This is a crop of a whole-slide image: an H&E-stained breast-cancer sentinel lymph node section at roughly 2.5× magnification (the crop spans about 1.9 mm).
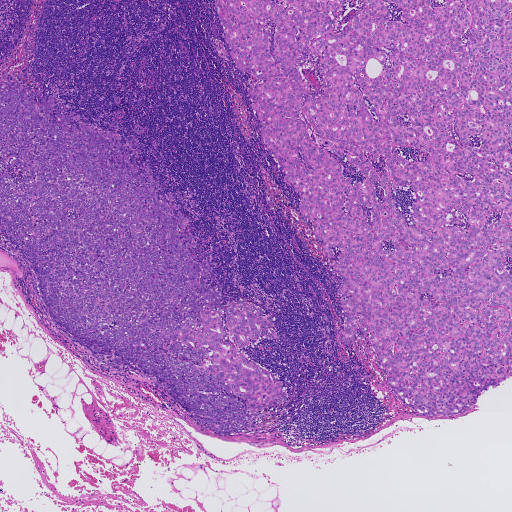
Question: Which parts of this field are metastatic tumour?
Answer: Two metastatic tumour regions, each outlined as a closed clockwise path in crop pixels (x, y), largest first: region 1: (511, 0), (511, 377), (472, 409), (414, 414), (389, 389), (368, 336), (343, 343), (341, 276), (263, 146), (251, 74), (230, 56), (214, 4); region 2: (0, 81), (30, 86), (120, 135), (159, 193), (173, 193), (189, 218), (198, 259), (222, 285), (222, 303), (265, 310), (278, 335), (238, 348), (279, 378), (286, 400), (231, 436), (204, 429), (157, 389), (89, 365), (44, 319), (0, 240).
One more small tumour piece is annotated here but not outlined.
About 55% of this field is tumour.